Image:
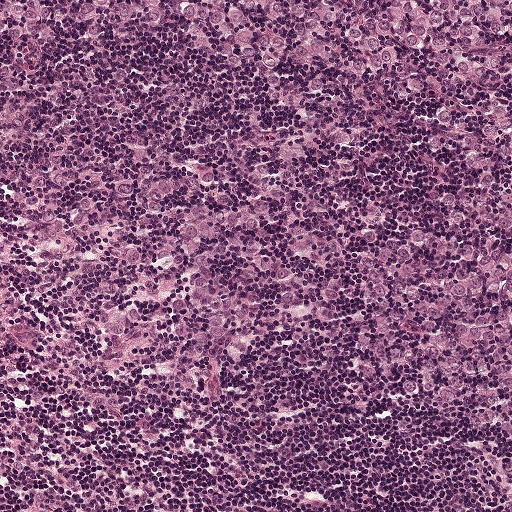
H&E-stained section of a sentinel lymph node (breast cancer), from a whole-slide image, viewed at about 10×: the field is about 0.5 mm across.
Question:
Is there metastatic carcinoma in this field?
Answer:
Yes.
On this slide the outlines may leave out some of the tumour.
Metastatic tumour outline, simplified to 16 points and listed clockwise in crop pixels (x, y): (0, 0), (511, 0), (511, 475), (447, 458), (399, 423), (368, 352), (340, 323), (316, 325), (248, 369), (200, 368), (114, 339), (107, 282), (179, 74), (137, 48), (90, 41), (0, 78).
The annotated tumour makes up about 60% of the crop.